This is a crop of a whole-slide image: an H&E-stained breast-cancer sentinel lymph node section at roughly 10× magnification (the crop spans about 0.5 mm).
Question: 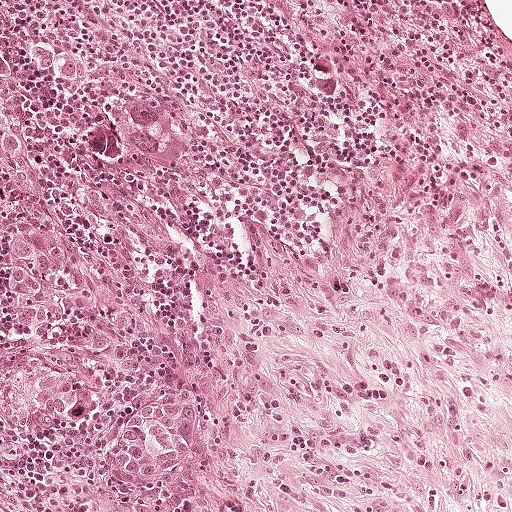
Estimate the proportion of this field that is metastatic tumour.

Choices:
 (A) about 25% to 45%
 (B) about 5% or less
 (C) none: no tumour is outlined
 (D) about 50% or more
 (E) about 10% to 20%

Answer: (A) about 25% to 45%
About 45% of the field is tumour.
One metastatic tumour region; its boundary, reduced to 7 corners and listed clockwise: (0, 5), (142, 36), (220, 96), (236, 126), (258, 220), (239, 511), (0, 511).